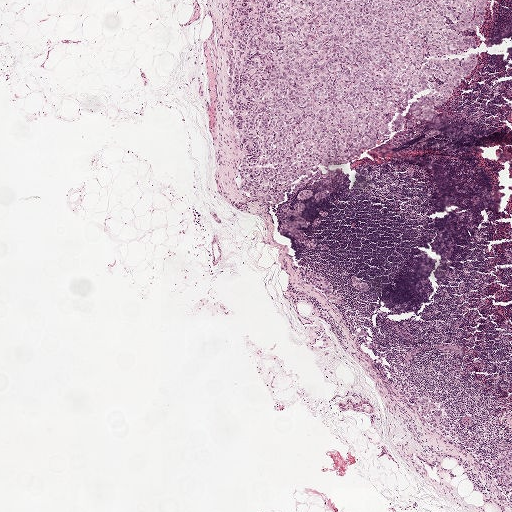
Lymph node section stained with H&E, from a whole-slide image of a breast-cancer sentinel node. Magnification about 2.5×, about 2.0 mm across the frame.
Question: Describe where the metastatic carcinoma lies in this crop.
Answer: Outlines of five tumour regions, largest first (closed clockwise paths, crop pixels): region 1: (232, 0), (488, 0), (484, 22), (465, 32), (473, 49), (441, 56), (475, 61), (445, 101), (434, 102), (429, 89), (413, 97), (346, 149), (340, 163), (317, 165), (319, 180), (290, 184), (272, 207), (239, 188), (244, 151), (227, 102); region 2: (408, 392), (417, 396), (426, 395), (432, 399), (436, 408), (447, 418), (456, 436), (451, 436), (448, 434), (440, 435), (429, 427), (419, 413), (405, 400), (403, 395); region 3: (505, 450), (511, 450), (511, 498), (510, 498), (510, 492), (505, 489), (504, 484), (501, 482), (500, 480), (499, 477), (502, 471), (501, 468), (499, 466), (492, 463), (492, 462), (493, 459), (501, 455); region 4: (312, 270), (324, 276), (331, 283), (332, 291), (340, 295), (342, 304), (334, 305), (322, 291), (304, 278), (304, 272); region 5: (353, 275), (358, 280), (359, 282), (365, 283), (368, 286), (368, 290), (366, 291), (359, 290), (352, 286), (350, 276).
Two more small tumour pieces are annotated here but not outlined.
Tumour covers about 15% of the frame.